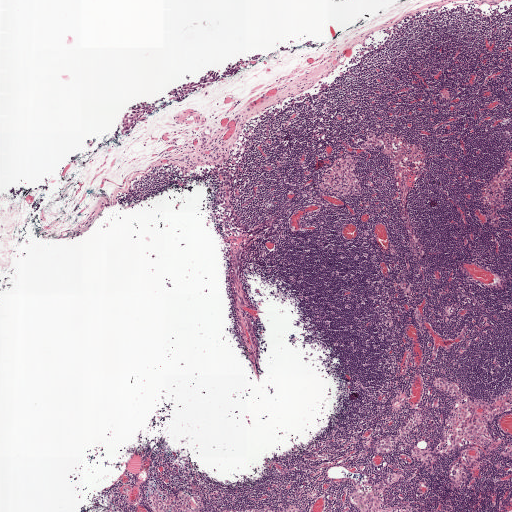
Lymph node section stained with H&E, from a whole-slide image of a breast-cancer sentinel node. Magnification about 2.5×, about 2.0 mm across the frame.
Three metastatic tumour regions, each outlined as a closed clockwise path in crop pixels (x, y), largest first: region 1: (234, 62), (241, 63), (238, 73), (195, 92), (184, 101), (176, 101), (142, 122), (132, 132), (106, 142), (121, 117), (133, 104), (208, 70); region 2: (44, 197), (42, 206), (34, 216), (30, 216), (31, 205), (35, 200); region 3: (14, 186), (17, 189), (24, 186), (24, 190), (14, 199), (8, 192).
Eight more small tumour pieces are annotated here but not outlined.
Under 5% of this field is tumour.